A 1.9-mm field of an H&E-stained sentinel lymph node from a breast-cancer patient (whole-slide image), shown at about 2.5×.
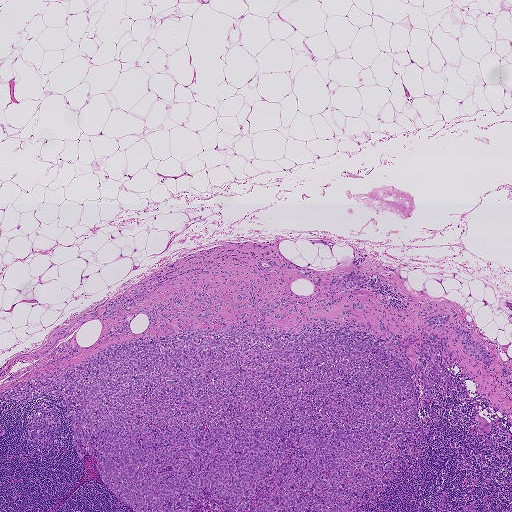
Two metastatic tumour regions, each outlined as a closed clockwise path in crop pixels (x, y), largest first: region 1: (196, 266), (309, 312), (367, 276), (313, 315), (332, 318), (359, 301), (354, 320), (394, 335), (435, 330), (419, 309), (451, 318), (453, 396), (418, 407), (439, 422), (422, 452), (355, 511), (132, 510), (77, 457), (63, 402), (11, 397), (144, 336), (140, 313), (105, 341), (107, 309); region 2: (455, 328), (471, 331), (474, 340), (485, 346), (485, 350), (491, 355), (492, 364), (491, 366), (484, 366), (466, 352), (462, 347), (462, 340), (454, 331).
Tumour covers about 30% of the frame.